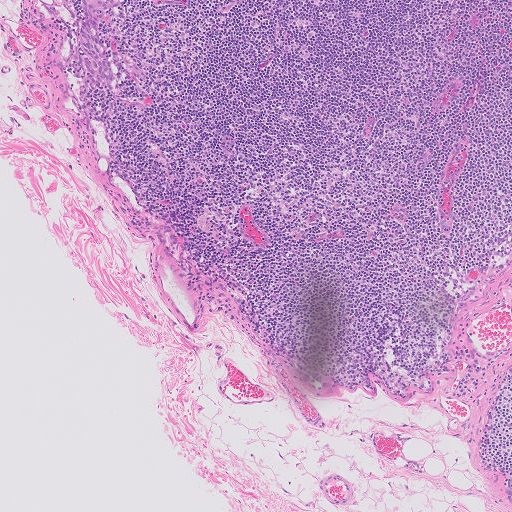
A 1.0-mm field of an H&E-stained sentinel lymph node from a breast-cancer patient (whole-slide image), shown at about 5×.
One metastatic tumour region; its boundary, reduced to 11 corners and listed clockwise: (82, 0), (106, 0), (109, 5), (110, 14), (102, 28), (114, 74), (109, 89), (101, 91), (86, 86), (78, 71), (76, 54).
Tumour covers under 5% of the frame.